Question: 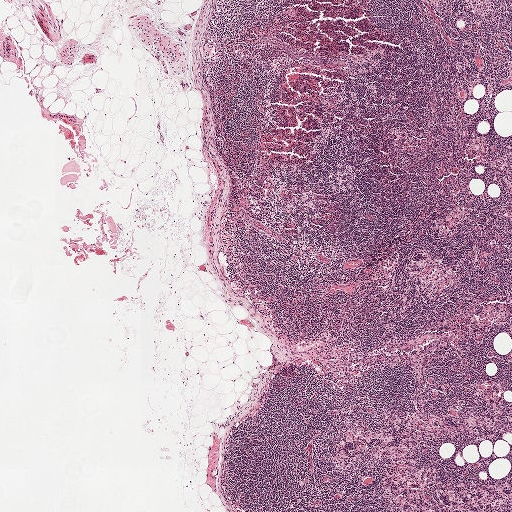
About what magnification does this crop show?

Choices:
 (A) about 2.5×
 (B) about 5×
 (C) about 40×
 (D) about 20×
 (E) about 10×

Answer: (A) about 2.5×
H&E-stained section of a sentinel lymph node (breast cancer), from a whole-slide image, viewed at about 2.5×: the field is about 2.0 mm across.